Question: 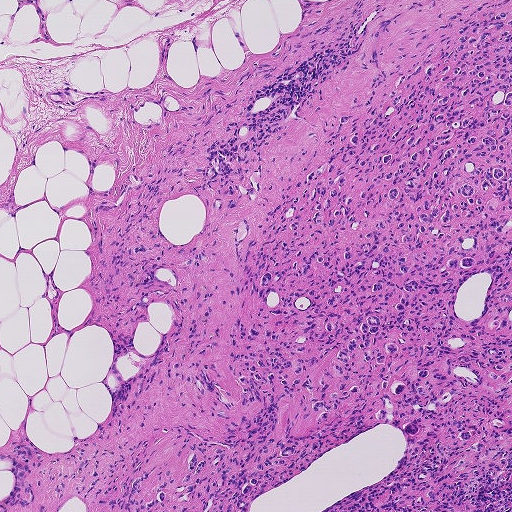
A 0.93-mm field of an H&E-stained sentinel lymph node from a breast-cancer patient (whole-slide image), shown at about 5×.
Estimate the proportion of this field that is metastatic tumour.

Choices:
 (A) about 5% or less
 (B) about 50% or more
 (C) none: no tumour is outlined
 (D) about 10% to 20%
 (E) about 25% to 45%

Answer: (E) about 25% to 45%
About 45% of the field is tumour.
One metastatic tumour region; its boundary, reduced to 17 corners and listed clockwise: (507, 10), (511, 511), (100, 511), (138, 473), (158, 464), (178, 472), (191, 446), (251, 418), (236, 366), (255, 300), (235, 250), (238, 221), (260, 220), (328, 156), (341, 114), (370, 115), (464, 20).